Question: 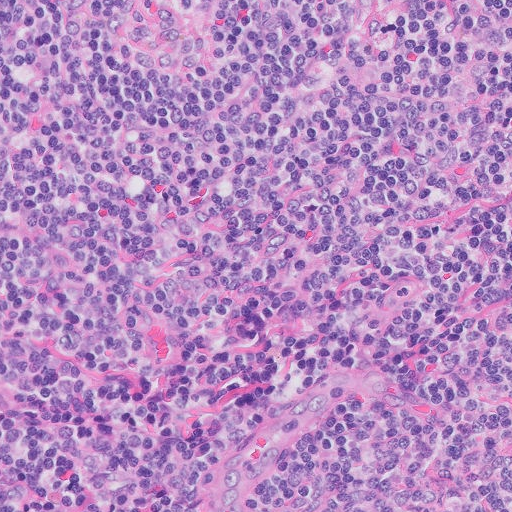
About what magnification does this crop show?

Choices:
 (A) about 2.5×
 (B) about 20×
 (C) about 40×
 (D) about 5×
 (E) about 10×

Answer: (B) about 20×
A 0.26-mm field of an H&E-stained sentinel lymph node from a breast-cancer patient (whole-slide image), shown at about 20×.